Image:
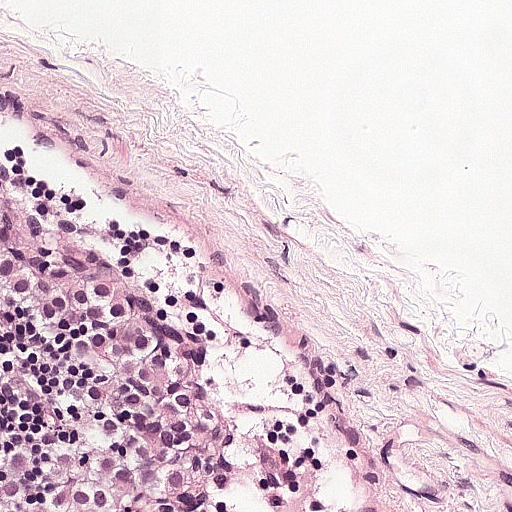
A 0.25-mm field of an H&E-stained sentinel lymph node from a breast-cancer patient (whole-slide image), shown at about 20×.
Question:
Is there metastatic carcinoma in this field?
Answer:
Yes.
The outlined metastatic tumour's edge, as a closed clockwise path of 5 points: (0, 88), (168, 274), (250, 445), (258, 511), (0, 511).
Tumour covers about 25% of the frame.

Image:
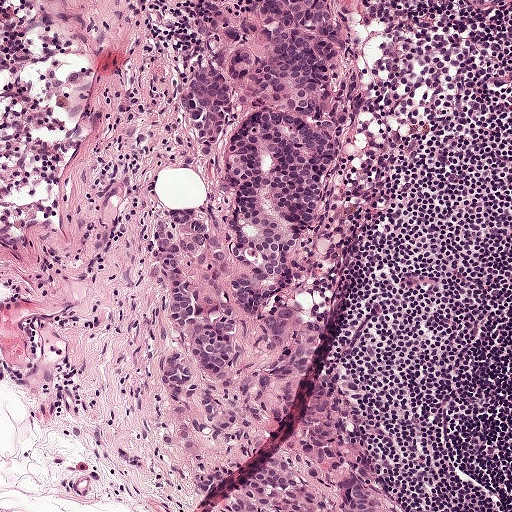
This is a crop of a whole-slide image: an H&E-stained breast-cancer sentinel lymph node section at roughly 10× magnification (the crop spans about 0.5 mm).
Question:
Is there metastatic carcinoma in this field?
Answer:
Yes.
One metastatic tumour region; its boundary, reduced to 22 corners and listed clockwise: (355, 0), (350, 113), (294, 268), (292, 332), (398, 511), (215, 511), (159, 458), (166, 408), (212, 409), (233, 390), (226, 389), (202, 406), (154, 386), (171, 322), (147, 247), (196, 202), (228, 197), (221, 154), (183, 139), (168, 113), (171, 78), (266, 1).
About 30% of the image area is annotated as tumour.

Image:
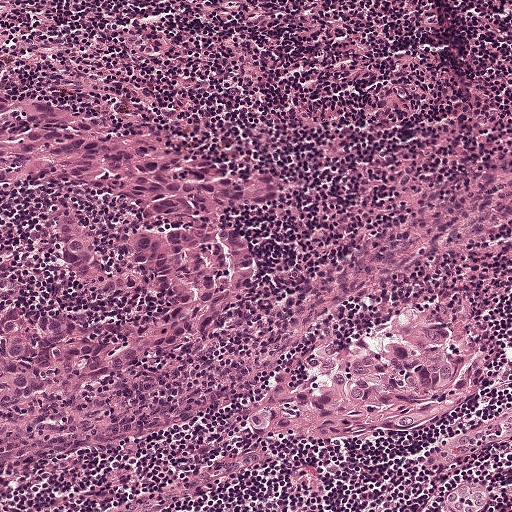
Lymph node section stained with H&E, from a whole-slide image of a breast-cancer sentinel node. Magnification about 10×, about 0.5 mm across the frame.
Question:
Is there metastatic carcinoma in this field?
Answer:
Yes.
Outlines of two tumour regions, largest first (closed clockwise paths, crop pixels): region 1: (0, 86), (118, 116), (204, 159), (268, 174), (270, 195), (237, 196), (252, 290), (235, 319), (2, 414); region 2: (430, 292), (459, 294), (483, 386), (435, 424), (405, 432), (269, 440), (236, 430), (234, 405), (244, 386), (308, 340), (384, 324), (390, 310).
Tumour covers about 35% of the frame.

Image:
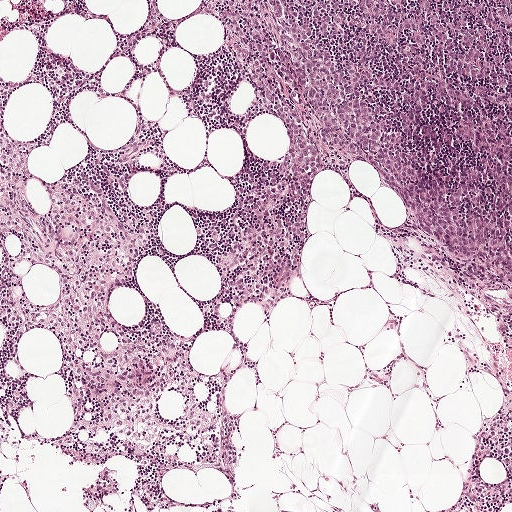
A 1-mm field of an H&E-stained sentinel lymph node from a breast-cancer patient (whole-slide image), shown at about 5×.
Question:
Is there metastatic carcinoma in this field?
Answer:
Yes.
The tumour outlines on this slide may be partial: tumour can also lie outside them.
Boundaries of two metastatic tumour regions, simplified and listed clockwise, largest first: region 1: (147, 0), (175, 20), (202, 0), (511, 0), (511, 294), (459, 276), (371, 164), (335, 155), (318, 165), (310, 192), (296, 285), (277, 287), (290, 205), (277, 167), (292, 136), (278, 119), (260, 118), (216, 17), (179, 20), (133, 48), (132, 38), (152, 18); region 2: (511, 434), (511, 468), (506, 467), (500, 463), (499, 460), (498, 456), (497, 454), (498, 448), (499, 447), (505, 441), (506, 438).
About 20% of the image area is annotated as tumour.